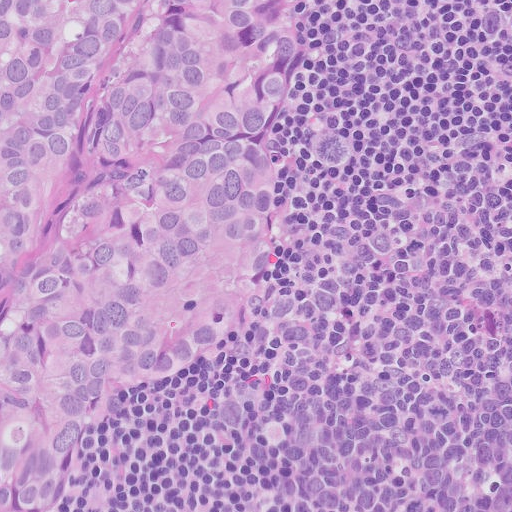
H&E-stained section of a sentinel lymph node (breast cancer), from a whole-slide image, viewed at about 20×: the field is about 0.26 mm across.
Metastatic tumour outline, simplified to 11 points and listed clockwise in crop pixels (x, y): (0, 0), (314, 0), (285, 108), (343, 136), (346, 166), (286, 177), (252, 338), (196, 382), (148, 395), (65, 510), (0, 511).
About 45% of the image area is annotated as tumour.